A 0.5-mm field of an H&E-stained sentinel lymph node from a breast-cancer patient (whole-slide image), shown at about 10×.
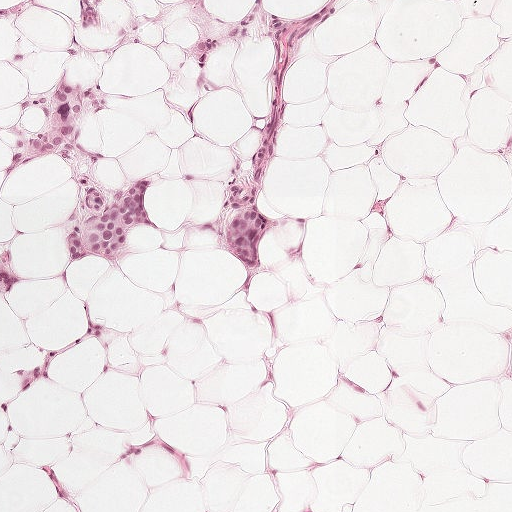
Metastatic tumour is annotated in this field.
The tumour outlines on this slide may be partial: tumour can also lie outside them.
Outlines of four tumour regions, largest first (closed clockwise paths, crop pixels): region 1: (90, 182), (96, 183), (110, 193), (118, 193), (126, 192), (141, 182), (146, 182), (153, 225), (145, 225), (132, 232), (124, 254), (117, 260), (70, 261), (63, 255), (62, 242), (68, 229), (84, 210), (84, 185); region 2: (250, 179), (256, 182), (254, 206), (268, 216), (270, 222), (268, 233), (259, 244), (259, 264), (253, 268), (234, 259), (222, 237), (224, 228), (231, 218), (228, 193), (232, 188); region 3: (62, 80), (82, 92), (88, 106), (88, 118), (82, 128), (71, 140), (50, 154), (30, 154), (25, 150), (24, 138), (47, 128), (52, 94); region 4: (0, 268), (2, 268), (12, 273), (17, 284), (10, 288), (0, 286).
About 5% of the image area is annotated as tumour.